Lymph node section stained with H&E, from a whole-slide image of a breast-cancer sentinel node. Magnification about 20×, about 0.25 mm across the frame.
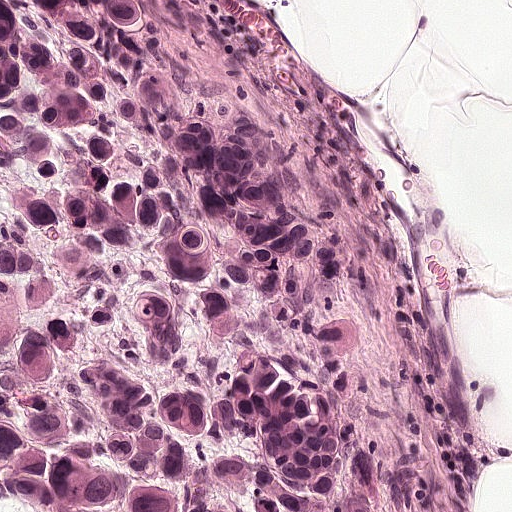
The outlined metastatic tumour's edge, as a closed clockwise path of 12 points: (0, 0), (177, 0), (200, 20), (243, 90), (292, 129), (336, 216), (369, 299), (378, 360), (389, 362), (389, 424), (426, 506), (0, 511).
The annotated tumour makes up about 65% of the crop.